Lymph node section stained with H&E, from a whole-slide image of a breast-cancer sentinel node. Magnification about 20×, about 0.23 mm across the frame.
Image:
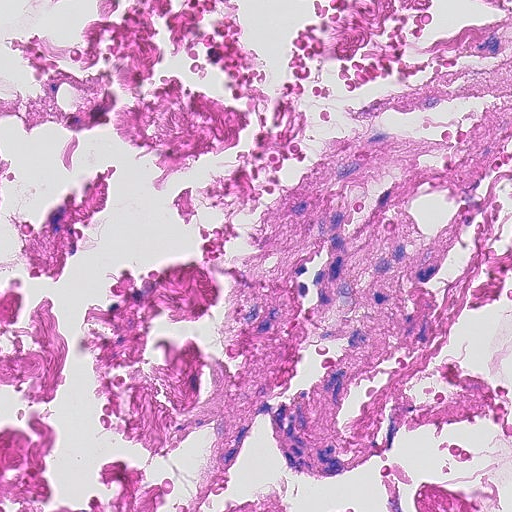
Question:
Is any metastatic breast cancer visible in this crop?
Answer:
No. No metastatic tumour is outlined in this field.